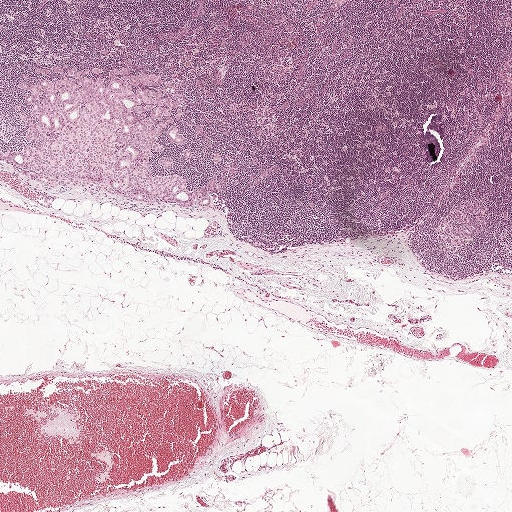
Lymph node section stained with H&E, from a whole-slide image of a breast-cancer sentinel node. Magnification about 2.5×, about 2.0 mm across the frame.
Boundaries of two metastatic tumour regions, simplified and listed clockwise, largest first: region 1: (128, 67), (158, 75), (184, 114), (177, 127), (187, 145), (168, 140), (165, 127), (151, 173), (179, 174), (193, 190), (213, 171), (219, 185), (210, 207), (178, 208), (84, 186), (46, 188), (0, 158), (25, 151), (15, 109), (28, 107), (17, 86), (35, 83), (35, 68); region 2: (165, 156), (170, 157), (172, 160), (173, 168), (172, 170), (165, 170), (158, 164), (159, 158).
Tumour covers about 5% of the frame.